Question: 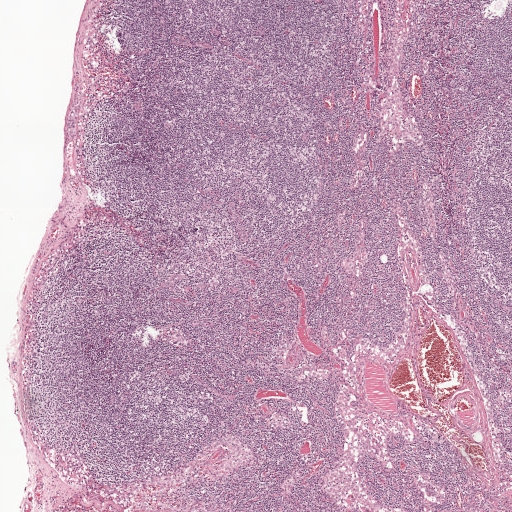
H&E-stained section of a sentinel lymph node (breast cancer), from a whole-slide image, viewed at about 2.5×: the field is about 2.0 mm across.
What fraction of the image area is metastatic tumour?

Choices:
 (A) about 10% to 20%
 (B) about 5% or less
 (C) about 25% to 45%
 (D) none: no tumour is outlined
 (E) about 50% or more

Answer: (B) about 5% or less
Under 5% of the field is tumour.
One metastatic tumour region; its boundary, reduced to 9 corners and listed clockwise: (75, 108), (77, 111), (78, 124), (76, 136), (72, 139), (69, 137), (67, 131), (68, 118), (70, 112).